Question: 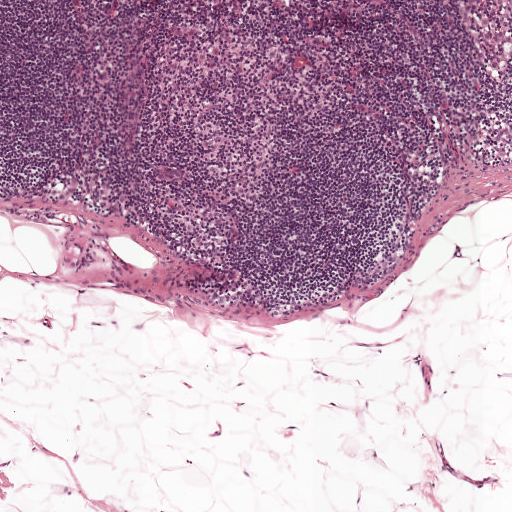
About what magnification does this crop show?

Choices:
 (A) about 10×
 (B) about 20×
 (C) about 40×
 (D) about 2.5×
 (E) about 5×

Answer: (E) about 5×
This is a crop of a whole-slide image: an H&E-stained breast-cancer sentinel lymph node section at roughly 5× magnification (the crop spans about 1 mm).